Question: 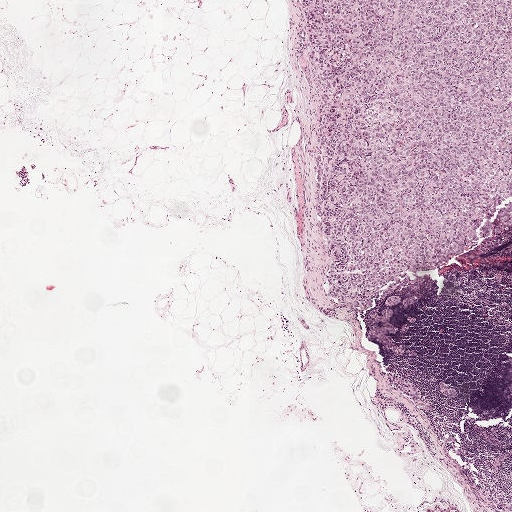
About what magnification does this crop show?

Choices:
 (A) about 10×
 (B) about 2.5×
 (C) about 40×
 (D) about 5×
 (E) about 20×

Answer: (B) about 2.5×
Lymph node section stained with H&E, from a whole-slide image of a breast-cancer sentinel node. Magnification about 2.5×, about 2.0 mm across the frame.
Boundaries of four metastatic tumour regions, simplified and listed clockwise, largest first: region 1: (298, 0), (511, 0), (511, 197), (434, 255), (428, 269), (405, 271), (407, 286), (378, 290), (360, 313), (327, 294), (332, 257), (315, 208), (321, 90); region 2: (400, 376), (412, 382), (419, 389), (420, 397), (428, 401), (430, 410), (422, 411), (410, 397), (392, 384), (392, 378); region 3: (496, 498), (505, 502), (511, 501), (511, 511), (499, 511), (493, 506), (491, 501), (492, 499); region 4: (441, 381), (446, 386), (447, 388), (453, 389), (456, 392), (456, 396), (454, 397), (447, 396), (440, 392), (438, 382).
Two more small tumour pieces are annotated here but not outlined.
Tumour covers about 20% of the frame.